Lymph node section stained with H&E, from a whole-slide image of a breast-cancer sentinel node. Magnification about 10×, about 0.5 mm across the frame.
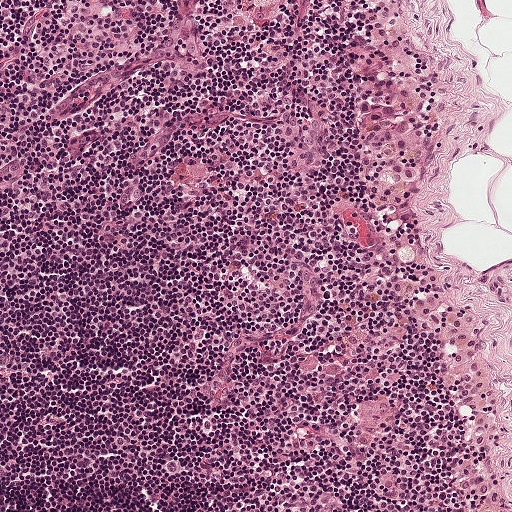
Question: Is any metastatic breast cancer visible in this crop?
Answer: Yes.
Tumour region outline (a closed clockwise path, crop pixels): (388, 94), (407, 102), (428, 137), (427, 162), (418, 182), (413, 185), (390, 184), (376, 178), (360, 160), (366, 139), (360, 116), (362, 95).
Under 5% of the image area is annotated as tumour.